Question: 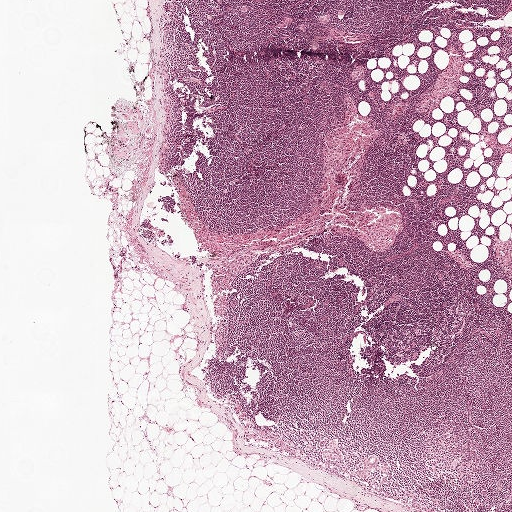
At roughly what magnification is this field shown?

Choices:
 (A) about 10×
 (B) about 5×
 (C) about 2.5×
 (D) about 20×
 (E) about 40×

Answer: (C) about 2.5×
This is a crop of a whole-slide image: an H&E-stained breast-cancer sentinel lymph node section at roughly 2.5× magnification (the crop spans about 2.0 mm).
Outlines of three tumour regions, largest first (closed clockwise paths, crop pixels): region 1: (368, 456), (376, 456), (378, 459), (377, 465), (379, 466), (385, 462), (387, 463), (389, 466), (388, 472), (385, 474), (376, 471), (372, 471), (370, 472), (371, 476), (361, 479), (349, 475), (350, 469), (361, 466), (362, 458); region 2: (334, 440), (337, 444), (341, 455), (339, 460), (325, 460), (320, 455), (321, 449), (326, 447), (326, 441); region 3: (288, 16), (291, 17), (292, 18), (292, 20), (288, 23), (286, 23), (286, 24), (286, 26), (282, 27), (278, 26), (276, 25), (277, 24), (279, 23), (285, 23), (284, 21), (285, 18).
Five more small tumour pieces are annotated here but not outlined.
Tumour covers under 5% of the frame.